A 0.46-mm field of an H&E-stained sentinel lymph node from a breast-cancer patient (whole-slide image), shown at about 10×.
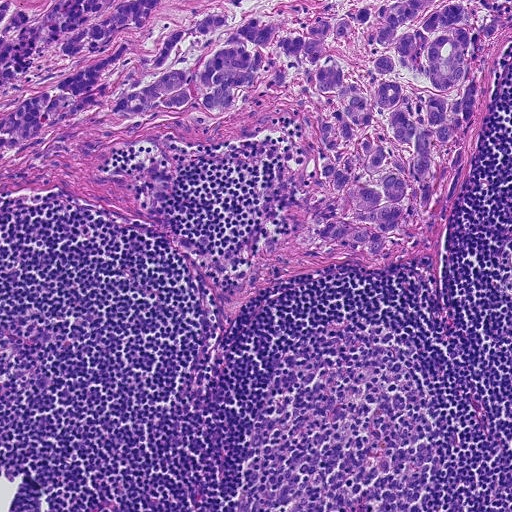
Question: Is any metastatic breast cancer visible in this crop?
Answer: Yes.
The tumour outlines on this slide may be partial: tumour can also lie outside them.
Tumour region outline (a closed clockwise path, crop pixels): (0, 0), (511, 0), (511, 35), (454, 213), (410, 264), (286, 266), (297, 193), (280, 142), (266, 135), (176, 184), (166, 217), (177, 250), (57, 181), (0, 179).
About 40% of the image area is annotated as tumour.